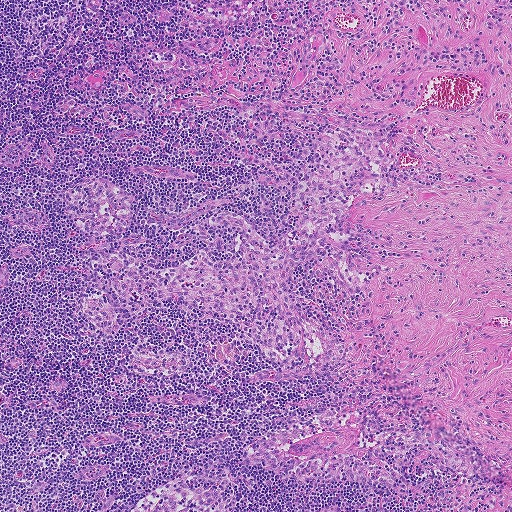
H&E-stained section of a sentinel lymph node (breast cancer), from a whole-slide image, viewed at about 5×: the field is about 0.93 mm across.
Question: Does this lymph node field contain metastatic tumour?
Answer: No: no metastatic tumour is outlined anywhere in this field.